H&E-stained section of a sentinel lymph node (breast cancer), from a whole-slide image, viewed at about 2.5×: the field is about 2.0 mm across.
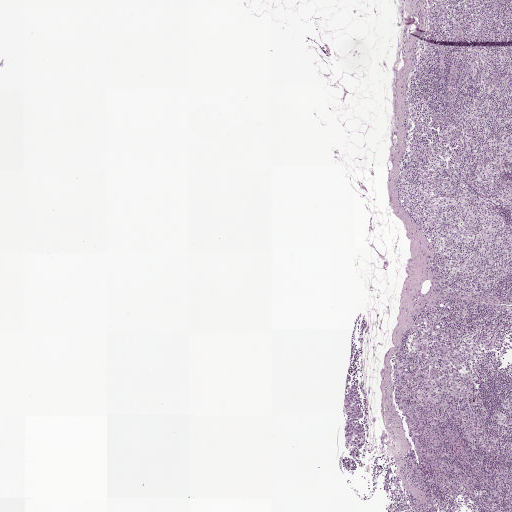
Metastatic tumour outline, simplified to 14 points and listed clockwise in crop pixels (x, y): (352, 386), (357, 388), (363, 411), (363, 416), (359, 419), (364, 435), (364, 440), (353, 458), (345, 442), (343, 430), (346, 418), (343, 396), (348, 394), (347, 388).
Tumour covers under 5% of the frame.